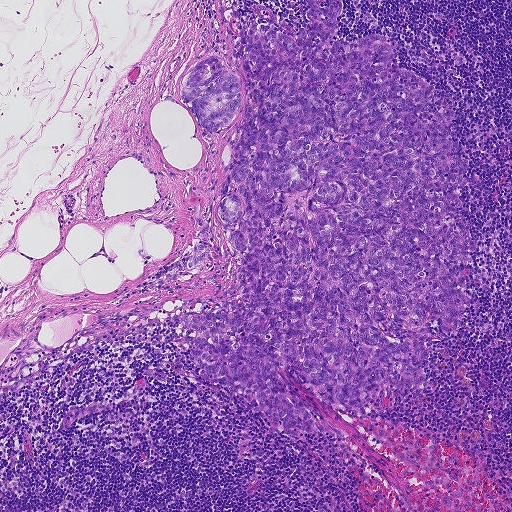
This is a crop of a whole-slide image: an H&E-stained breast-cancer sentinel lymph node section at roughly 5× magnification (the crop spans about 0.93 mm).
Outlines of two tumour regions, largest first (closed clockwise paths, crop pixels): region 1: (309, 0), (342, 0), (354, 41), (400, 44), (438, 92), (427, 111), (454, 110), (477, 248), (448, 270), (477, 301), (453, 336), (426, 323), (427, 386), (377, 411), (276, 371), (340, 432), (295, 439), (199, 376), (181, 312), (238, 285), (217, 213), (236, 43), (296, 43); region 2: (207, 57), (220, 58), (226, 69), (237, 76), (240, 82), (241, 95), (237, 114), (226, 131), (210, 132), (199, 124), (189, 108), (183, 104), (180, 92), (181, 85), (192, 68).
About 35% of this field is tumour.